A 0.46-mm field of an H&E-stained sentinel lymph node from a breast-cancer patient (whole-slide image), shown at about 10×.
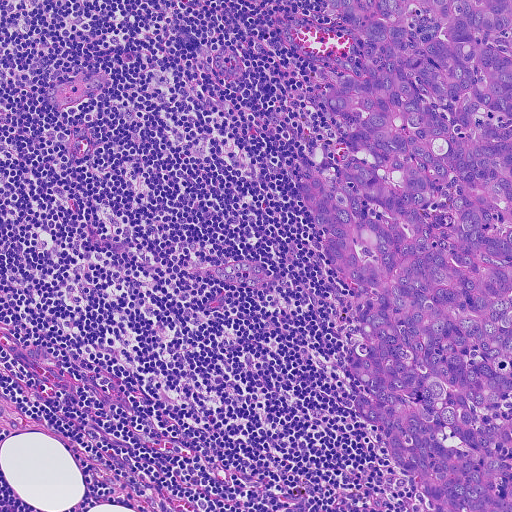
Question: Which parts of this field are metastatic tumour? Answer with the outline of each region, in pixels.
Answer: Tumour region outline (a closed clockwise path, crop pixels): (511, 0), (511, 511), (414, 511), (412, 478), (353, 405), (367, 392), (345, 351), (360, 339), (355, 296), (332, 269), (325, 226), (299, 186), (312, 170), (334, 178), (352, 129), (322, 106), (354, 35), (326, 4).
Tumour covers about 30% of the frame.